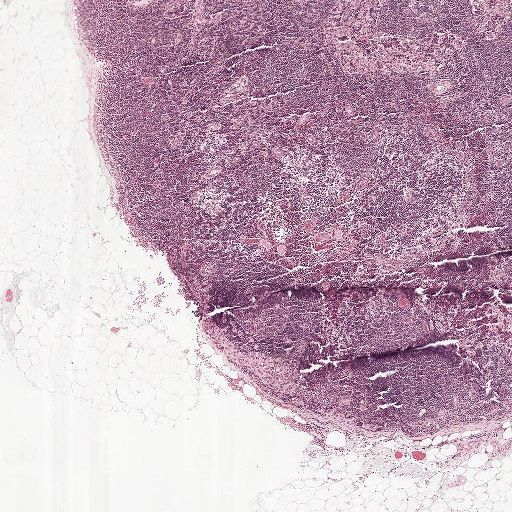
H&E-stained section of a sentinel lymph node (breast cancer), from a whole-slide image, viewed at about 2.5×: the field is about 2.0 mm across.
Metastatic tumour is annotated in this field.
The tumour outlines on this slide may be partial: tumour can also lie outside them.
Boundaries of four metastatic tumour regions, simplified and listed clockwise, largest first: region 1: (216, 326), (224, 327), (229, 339), (244, 351), (249, 349), (269, 356), (283, 357), (292, 363), (298, 374), (298, 382), (294, 392), (289, 394), (277, 394), (260, 383), (254, 374), (223, 355), (210, 342), (212, 329); region 2: (442, 408), (445, 408), (446, 411), (446, 417), (445, 420), (437, 424), (425, 427), (421, 427), (411, 427), (406, 424), (410, 421), (426, 418), (434, 418), (437, 416), (440, 410); region 3: (203, 280), (208, 283), (207, 288), (208, 300), (203, 307), (200, 305), (192, 292), (191, 289), (192, 285); region 4: (333, 409), (342, 415), (346, 419), (353, 418), (354, 421), (353, 425), (342, 424), (324, 418), (322, 414), (327, 410).
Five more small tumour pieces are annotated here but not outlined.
Under 5% of the image area is annotated as tumour.